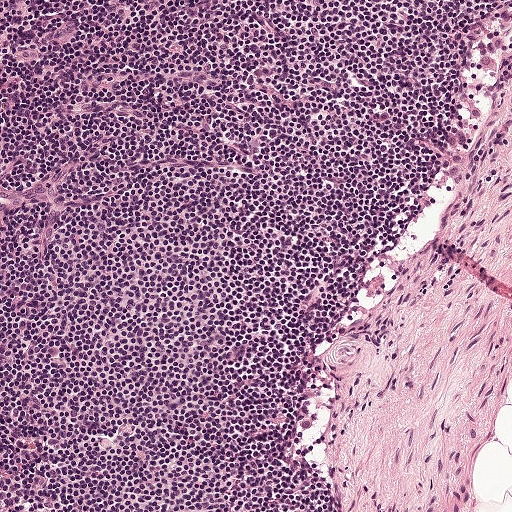
H&E-stained section of a sentinel lymph node (breast cancer), from a whole-slide image, viewed at about 10×: the field is about 0.5 mm across.
Question: Does this lymph node field contain metastatic tumour?
Answer: No. No metastatic tumour is outlined in this field.